Image:
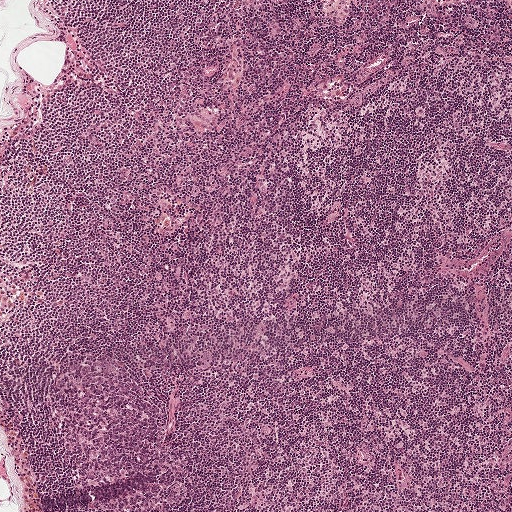
A 1-mm field of an H&E-stained sentinel lymph node from a breast-cancer patient (whole-slide image), shown at about 5×.
Question:
Is there metastatic carcinoma in this field?
Answer:
No. No metastatic tumour is outlined in this field.